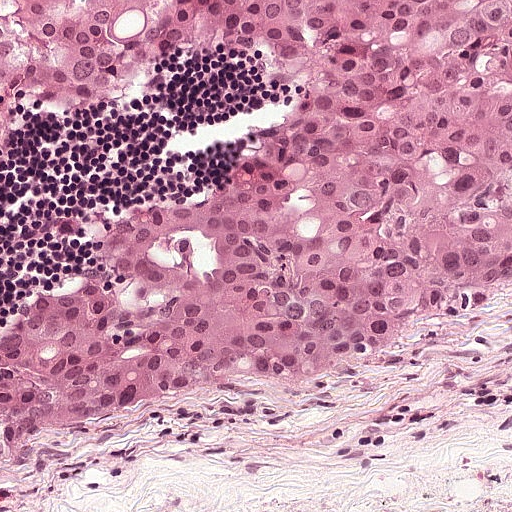
This is a crop of a whole-slide image: an H&E-stained breast-cancer sentinel lymph node section at roughly 20× magnification (the crop spans about 0.25 mm).
Metastatic tumour is annotated in this field.
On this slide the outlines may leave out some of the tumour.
Boundaries of two metastatic tumour regions, simplified and listed clockwise, largest first: region 1: (180, 0), (511, 0), (511, 235), (450, 311), (318, 378), (121, 396), (0, 451), (0, 285), (152, 188), (165, 196), (268, 186), (300, 172), (322, 140), (307, 106), (277, 100), (260, 74), (196, 36); region 2: (0, 0), (174, 0), (134, 74), (0, 155).
The annotated tumour makes up about 55% of the crop.